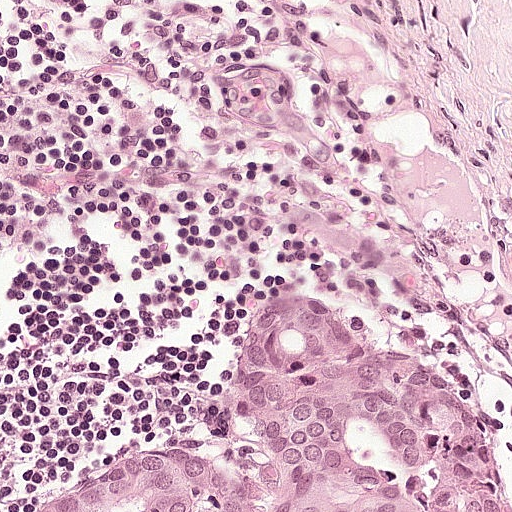
Lymph node section stained with H&E, from a whole-slide image of a breast-cancer sentinel node. Magnification about 20×, about 0.25 mm across the frame.
One metastatic tumour region; its boundary, reduced to 10 corners and listed clockwise: (314, 302), (410, 322), (430, 342), (511, 511), (24, 511), (120, 460), (197, 448), (238, 462), (227, 398), (261, 316).
About 20% of the image area is annotated as tumour.